Lymph node section stained with H&E, from a whole-slide image of a breast-cancer sentinel node. Magnification about 20×, about 0.25 mm across the frame.
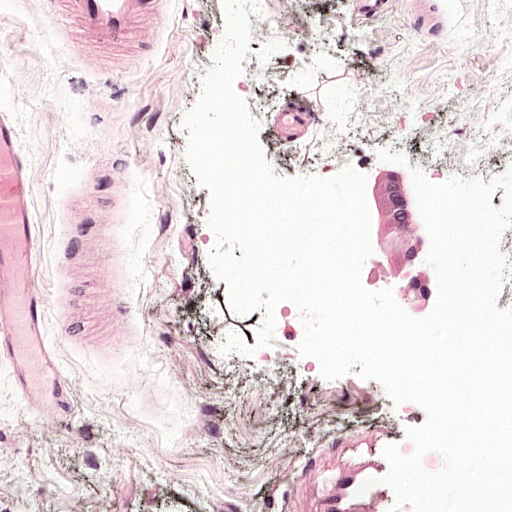
One metastatic tumour region; its boundary, reduced to 10 corners and listed clockwise: (416, 160), (416, 200), (441, 276), (440, 314), (408, 321), (390, 296), (361, 292), (374, 246), (362, 180), (374, 168).
Tumour covers about 5% of the frame.